Question: 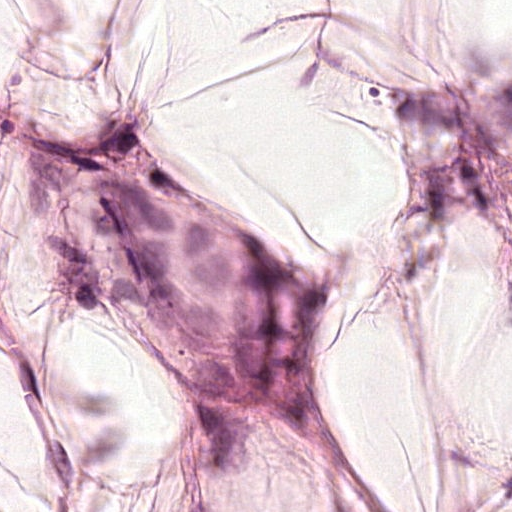
At roughly what magnification is this field shown?

Choices:
 (A) about 2.5×
 (B) about 20×
 (C) about 10×
 (D) about 40×
 (E) about 5×

Answer: (D) about 40×
H&E-stained section of a sentinel lymph node (breast cancer), from a whole-slide image, viewed at about 40×: the field is about 0.12 mm across.
The outlined metastatic tumour's edge, as a closed clockwise path of 15 points: (62, 170), (214, 203), (248, 229), (273, 229), (288, 263), (318, 274), (333, 307), (335, 355), (288, 437), (277, 511), (192, 511), (173, 388), (133, 322), (40, 244), (44, 181).
About 20% of this field is tumour.